Question: 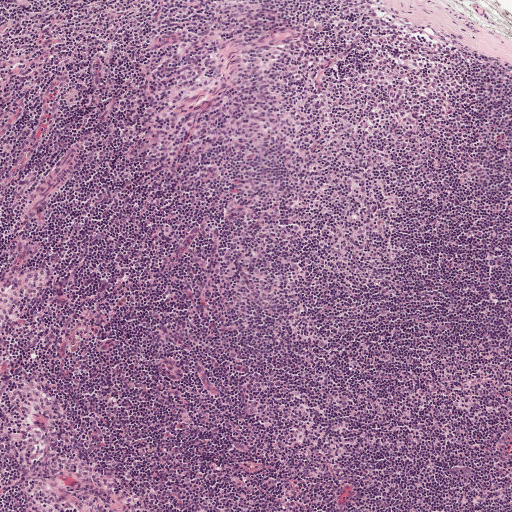
At roughly what magnification is this field shown?

Choices:
 (A) about 5×
 (B) about 10×
 (C) about 2.5×
 (D) about 40×
 (E) about 20×

Answer: (A) about 5×
Lymph node section stained with H&E, from a whole-slide image of a breast-cancer sentinel node. Magnification about 5×, about 1 mm across the frame.